Question: 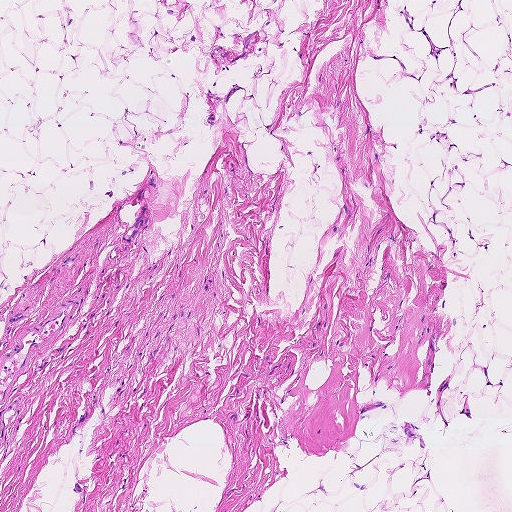
Which magnification is this H&E lymph node field most likely shown at?

Choices:
 (A) about 10×
 (B) about 20×
 (C) about 40×
 (D) about 2.5×
 (E) about 5×

Answer: (E) about 5×
A 0.93-mm field of an H&E-stained sentinel lymph node from a breast-cancer patient (whole-slide image), shown at about 5×.